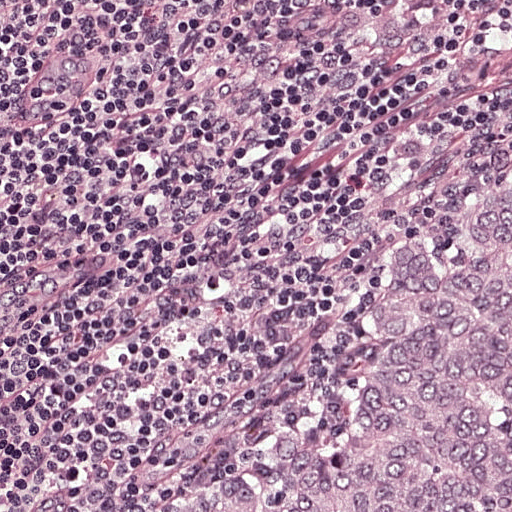
This is a crop of a whole-slide image: an H&E-stained breast-cancer sentinel lymph node section at roughly 20× magnification (the crop spans about 0.25 mm).
Tumour region outline (a closed clockwise path, crop pixels): (511, 167), (511, 511), (135, 511), (165, 425), (216, 358), (412, 251).
The annotated tumour makes up about 30% of the crop.